Question: 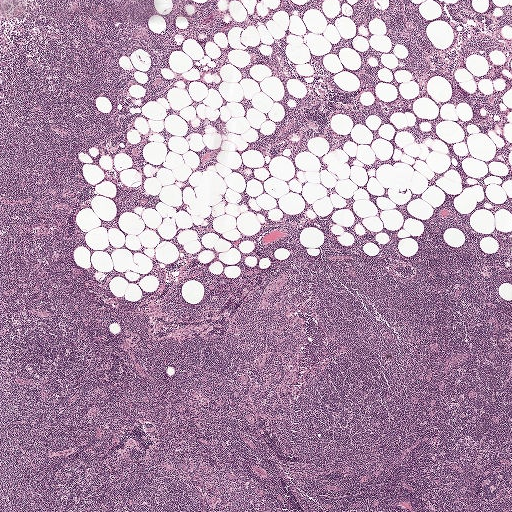
About what magnification does this crop show?

Choices:
 (A) about 10×
 (B) about 20×
 (C) about 40×
 (D) about 2.5×
 (E) about 5×

Answer: (D) about 2.5×
This is a crop of a whole-slide image: an H&E-stained breast-cancer sentinel lymph node section at roughly 2.5× magnification (the crop spans about 2.0 mm).